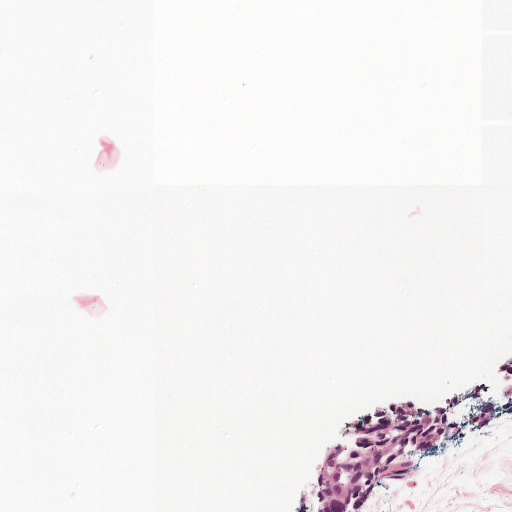
This is a crop of a whole-slide image: an H&E-stained breast-cancer sentinel lymph node section at roughly 10× magnification (the crop spans about 0.5 mm).
Question: Describe where the metastatic carcinoma lies in this crop.
Answer: Metastatic tumour outline, simplified to 8 points and listed clockwise in crop pixels (x, y): (511, 345), (511, 413), (398, 481), (367, 511), (282, 511), (299, 492), (313, 460), (360, 409).
The annotated tumour makes up about 5% of the crop.